Lymph node section stained with H&E, from a whole-slide image of a breast-cancer sentinel node. Magnification about 2.5×, about 2.0 mm across the frame.
Question: 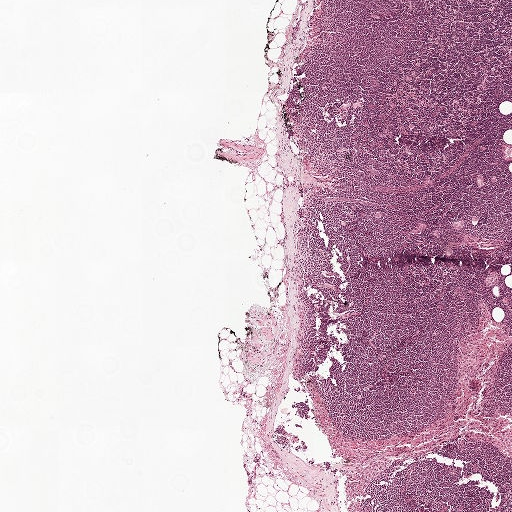
What fraction of the image area is metastatic tumour?

Choices:
 (A) about 5% or less
 (B) about 10% to 20%
 (C) about 25% to 45%
 (D) none: no tumour is outlined
 (E) about 50% or more

Answer: (A) about 5% or less
Tumour region outline (a closed clockwise path, crop pixels): (422, 222), (425, 223), (426, 224), (426, 226), (422, 229), (420, 229), (420, 230), (420, 232), (416, 233), (412, 232), (410, 231), (411, 230), (413, 229), (419, 229), (418, 227), (419, 224).
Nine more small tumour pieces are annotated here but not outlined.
Under 5% of the field is tumour.